A 1.9-mm field of an H&E-stained sentinel lymph node from a breast-cancer patient (whole-slide image), shown at about 2.5×.
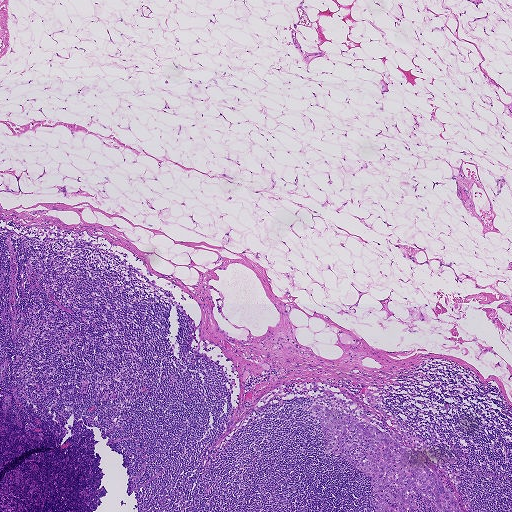
Question: Trace the edge of each tumour region in this crop, as (x, y) pixel points.
Answer: Tumour region outline (a closed clockwise path, crop pixels): (319, 403), (382, 427), (452, 489), (461, 511), (375, 511), (376, 501), (368, 477), (344, 458), (326, 452), (320, 420), (310, 412), (310, 406).
About 5% of this field is tumour.